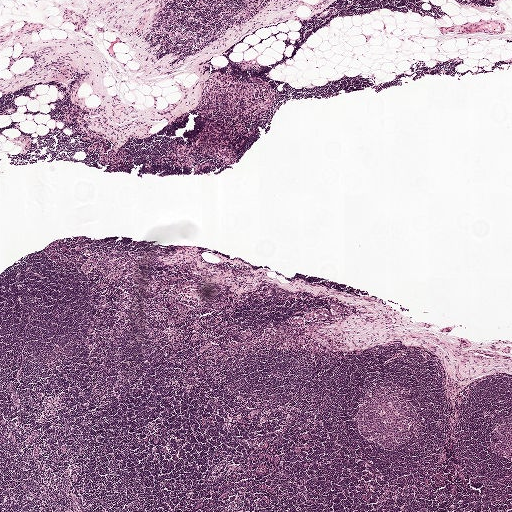
This is a crop of a whole-slide image: an H&E-stained breast-cancer sentinel lymph node section at roughly 2.5× magnification (the crop spans about 2.0 mm).
Question: Does this lymph node field contain metastatic tumour?
Answer: Yes.
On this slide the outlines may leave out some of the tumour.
Metastatic tumour outline, simplified to 26 points and listed clockwise in crop pixels (x, y): (337, 305), (348, 310), (348, 312), (343, 313), (343, 316), (340, 318), (330, 318), (327, 317), (315, 321), (306, 321), (302, 323), (299, 323), (297, 322), (291, 322), (289, 319), (289, 318), (292, 316), (301, 315), (306, 311), (310, 310), (312, 308), (317, 309), (324, 307), (330, 310), (331, 310), (330, 306).
Under 5% of the image area is annotated as tumour.